A 2.0-mm field of an H&E-stained sentinel lymph node from a breast-cancer patient (whole-slide image), shown at about 2.5×.
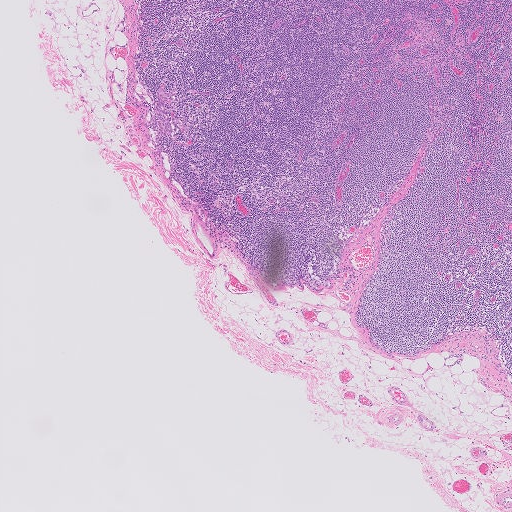
One metastatic tumour region; its boundary, reduced to 12 corners and listed clockwise: (158, 87), (162, 87), (168, 91), (170, 95), (170, 99), (167, 106), (172, 129), (170, 136), (166, 137), (158, 135), (154, 124), (154, 112).
The annotated tumour makes up under 5% of the crop.